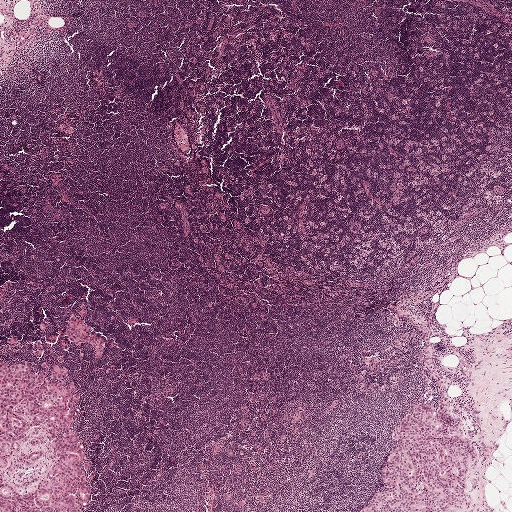
A 2.0-mm field of an H&E-stained sentinel lymph node from a breast-cancer patient (whole-slide image), shown at about 2.5×.
This field holds annotated metastatic tumour.
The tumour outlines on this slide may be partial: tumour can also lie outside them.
Outlines of four tumour regions, largest first (closed clockwise paths, crop pixels): region 1: (0, 358), (11, 364), (25, 360), (34, 374), (41, 371), (43, 362), (56, 371), (68, 368), (64, 383), (73, 382), (80, 399), (73, 426), (91, 468), (86, 476), (91, 496), (82, 511), (0, 511); region 2: (418, 402), (459, 418), (463, 434), (480, 457), (469, 487), (472, 505), (469, 509), (357, 511), (367, 505), (382, 483), (394, 428); region 3: (82, 305), (87, 307), (88, 314), (85, 320), (87, 323), (93, 328), (98, 336), (103, 337), (105, 341), (101, 357), (98, 358), (94, 357), (96, 349), (93, 344), (77, 346), (64, 337), (71, 313), (80, 316), (80, 309); region 4: (36, 341), (39, 341), (41, 342), (42, 345), (42, 352), (40, 356), (38, 357), (37, 357), (35, 353), (34, 346).
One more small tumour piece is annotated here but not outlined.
The annotated tumour makes up about 10% of the crop.